This is a crop of a whole-slide image: an H&E-stained breast-cancer sentinel lymph node section at roughly 5× magnification (the crop spans about 1 mm).
Image:
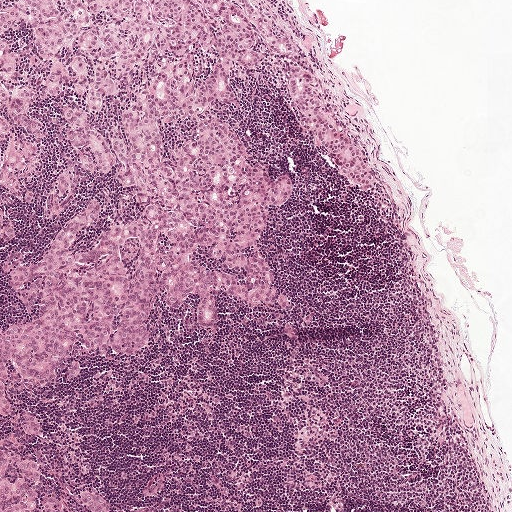
Question:
Is there metastatic carcinoma in this field?
Answer:
Yes.
Boundaries of four metastatic tumour regions, simplified and listed clockwise, largest first: region 1: (0, 0), (267, 0), (318, 51), (374, 189), (333, 166), (283, 59), (236, 68), (219, 112), (293, 186), (253, 246), (294, 311), (228, 293), (209, 329), (189, 294), (140, 351), (81, 349), (78, 378), (23, 394), (41, 433), (1, 420), (0, 329), (29, 320), (8, 270), (90, 200), (70, 254), (143, 214), (112, 168), (74, 168), (46, 218), (72, 157), (61, 115), (112, 147), (147, 73), (102, 114), (68, 86), (31, 104), (44, 146), (6, 188); region 2: (0, 438), (16, 455), (31, 463), (38, 470), (42, 466), (38, 491), (53, 498), (64, 511), (0, 511); region 3: (82, 490), (94, 493), (102, 497), (104, 501), (107, 503), (108, 511), (86, 511), (77, 504), (77, 500); region 4: (0, 199), (5, 204), (6, 212), (14, 231), (14, 240), (5, 238), (0, 234).
The annotated tumour makes up about 35% of the crop.